A 0.23-mm field of an H&E-stained sentinel lymph node from a breast-cancer patient (whole-slide image), shown at about 20×.
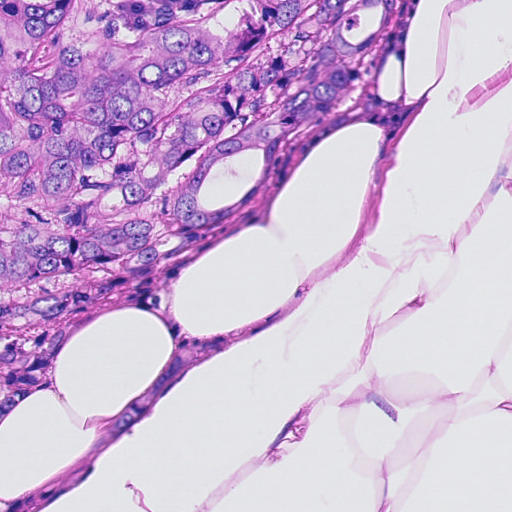
Outlines of two tumour regions, largest first (closed clockwise paths, crop pixels): region 1: (0, 0), (402, 0), (354, 106), (264, 206), (190, 259), (128, 284), (76, 328), (52, 362), (55, 381), (0, 425); region 2: (197, 348), (192, 364), (156, 404), (92, 448), (101, 423), (146, 390), (174, 353).
About 35% of this field is tumour.